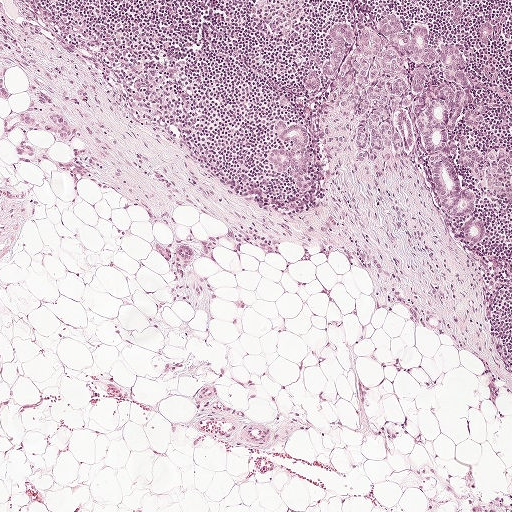
Lymph node section stained with H&E, from a whole-slide image of a breast-cancer sentinel node. Magnification about 5×, about 1 mm across the frame.
Question: Outline the metastatic carcinoma in this image, as closed paths of (x, y) pixel coordinates.
Answer: Four metastatic tumour regions, each outlined as a closed clockwise path in crop pixels (x, y), largest first: region 1: (387, 14), (426, 28), (432, 49), (449, 41), (464, 46), (485, 121), (478, 131), (462, 132), (463, 142), (483, 158), (480, 167), (456, 166), (477, 197), (484, 241), (466, 240), (436, 205), (418, 147), (366, 162), (353, 152), (351, 121), (332, 104), (324, 132), (312, 148), (312, 192), (301, 193), (271, 169), (269, 144), (284, 142), (273, 128), (277, 117), (319, 132), (324, 99), (305, 86), (314, 69), (326, 89), (332, 24), (372, 24); region 2: (492, 149), (498, 152), (500, 149), (504, 149), (510, 156), (510, 163), (506, 170), (500, 174), (492, 173), (501, 183), (501, 189), (499, 191), (484, 186), (480, 188), (477, 187), (477, 174), (490, 164), (488, 155); region 3: (485, 21), (490, 21), (492, 27), (492, 34), (485, 42), (481, 42), (479, 32), (480, 26); region 4: (456, 6), (462, 9), (462, 16), (459, 24), (455, 24), (454, 23), (454, 20), (452, 19), (452, 16), (454, 13), (454, 7).
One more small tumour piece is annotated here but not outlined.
The annotated tumour makes up about 10% of the crop.